Lymph node section stained with H&E, from a whole-slide image of a breast-cancer sentinel node. Magnification about 10×, about 0.5 mm across the frame.
Image:
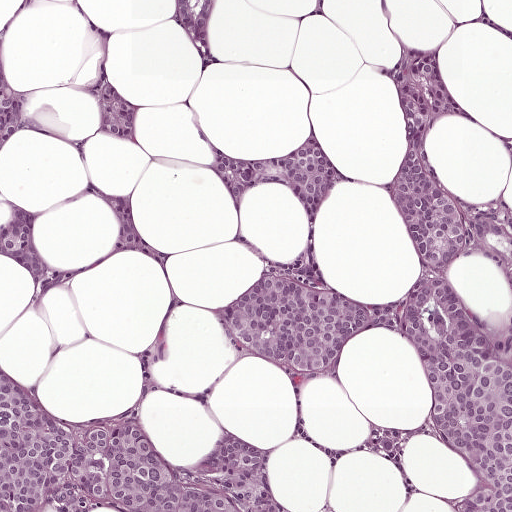
Question:
Which parts of this field are metastatic tumour?
Answer:
Boundaries of eight metastatic tumour regions, simplified and listed clockwise, largest first: region 1: (435, 49), (461, 114), (430, 118), (420, 157), (468, 238), (446, 283), (511, 347), (511, 511), (472, 511), (412, 332), (355, 330), (323, 372), (244, 340), (220, 308), (260, 272), (338, 300), (392, 305), (417, 291), (417, 240), (379, 181), (406, 147), (390, 64); region 2: (5, 372), (38, 416), (67, 422), (121, 412), (137, 421), (169, 468), (196, 460), (218, 442), (245, 436), (271, 448), (268, 476), (252, 511), (0, 511), (0, 373); region 3: (308, 141), (325, 163), (345, 180), (341, 180), (310, 207), (303, 196), (284, 178), (270, 177), (232, 192), (217, 170), (224, 158), (251, 161), (279, 158), (282, 153); region 4: (0, 186), (30, 214), (32, 233), (37, 256), (37, 272), (0, 249), (2, 233), (12, 219), (0, 204); region 5: (175, 0), (216, 0), (213, 50), (202, 61), (177, 14); region 6: (106, 80), (135, 107), (131, 139), (100, 130), (104, 114), (86, 85); region 7: (90, 193), (128, 197), (136, 224), (167, 263), (156, 258), (126, 252), (115, 244), (120, 227), (116, 208); region 8: (0, 54), (10, 78), (25, 108), (13, 140), (0, 148).
The annotated tumour makes up about 25% of the crop.